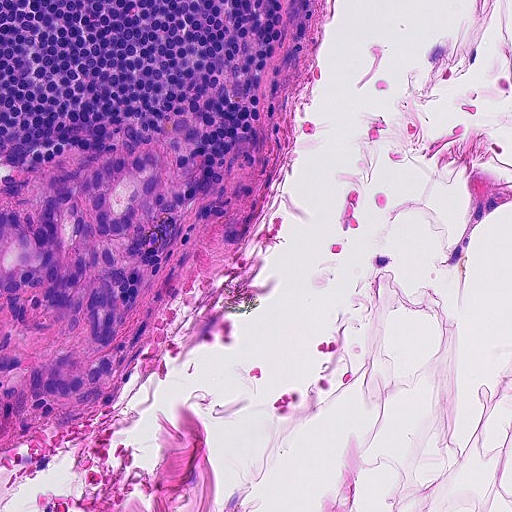
A 0.23-mm field of an H&E-stained sentinel lymph node from a breast-cancer patient (whole-slide image), shown at about 20×.
Two metastatic tumour regions, each outlined as a closed clockwise path in crop pixels (x, y), largest first: region 1: (143, 148), (159, 153), (160, 188), (153, 202), (132, 230), (118, 240), (100, 242), (121, 254), (130, 270), (118, 282), (121, 335), (109, 346), (92, 348), (75, 341), (62, 330), (66, 312), (40, 303), (41, 286), (2, 301), (0, 209), (22, 210), (36, 220), (39, 203), (93, 164); region 2: (110, 354), (114, 364), (110, 377), (66, 400), (45, 398), (38, 398), (30, 396), (29, 372), (32, 364), (45, 368), (50, 375), (67, 378).
About 10% of this field is tumour.